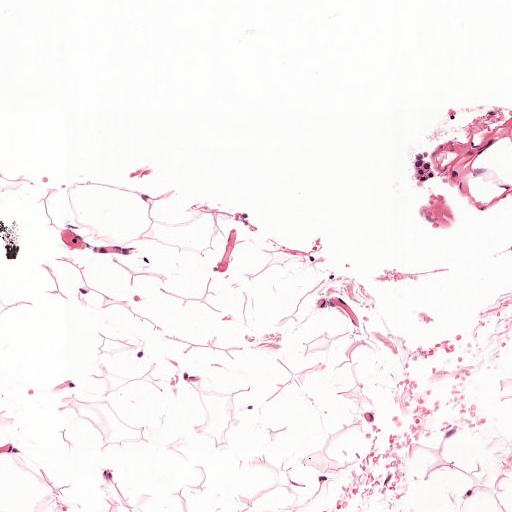
Lymph node section stained with H&E, from a whole-slide image of a breast-cancer sentinel node. Magnification about 10×, about 0.5 mm across the frame.
Metastatic tumour outline, simplified to 7 points and listed clockwise in crop pixels (x, y): (420, 152), (429, 157), (437, 177), (429, 188), (421, 189), (411, 179), (414, 157).
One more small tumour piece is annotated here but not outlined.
Tumour covers under 5% of the frame.